This is a crop of a whole-slide image: an H&E-stained breast-cancer sentinel lymph node section at roughly 10× magnification (the crop spans about 0.5 mm).
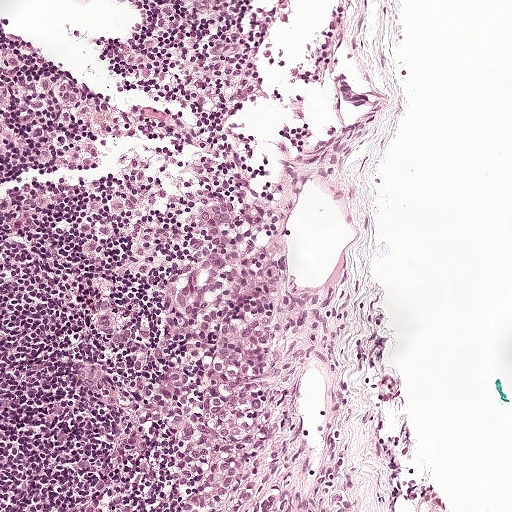
Question: Where is the metastatic tumour in this field?
Answer: Tumour region outline (a closed clockwise path, crop pixels): (218, 186), (286, 218), (308, 250), (293, 359), (232, 510), (93, 511), (130, 482), (168, 411), (185, 354), (194, 224).
About 15% of the image area is annotated as tumour.